This is a crop of a whole-slide image: an H&E-stained breast-cancer sentinel lymph node section at roughly 20× magnification (the crop spans about 0.23 mm).
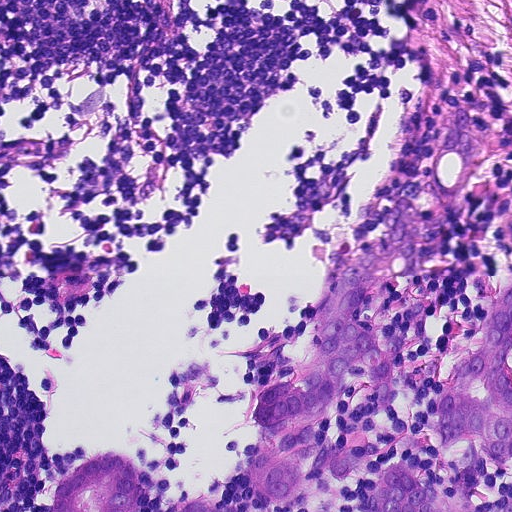
Boundaries of four metastatic tumour regions, simplified and listed clockwise, largest first: region 1: (462, 100), (466, 181), (422, 260), (366, 304), (372, 326), (395, 330), (390, 351), (326, 410), (325, 432), (358, 463), (301, 492), (295, 511), (271, 511), (237, 466), (258, 426), (255, 396), (314, 361), (326, 296), (374, 249), (392, 208), (408, 192), (426, 205), (428, 161); region 2: (511, 288), (511, 458), (484, 472), (485, 511), (366, 511), (386, 468), (408, 460), (424, 476), (440, 460), (440, 416), (452, 372), (488, 312); region 3: (110, 451), (130, 462), (135, 484), (131, 506), (126, 511), (54, 511), (52, 505), (56, 483), (73, 468), (88, 452); region 4: (204, 498), (224, 509), (225, 511), (174, 511), (182, 504).
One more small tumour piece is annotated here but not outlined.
The annotated tumour makes up about 15% of the crop.